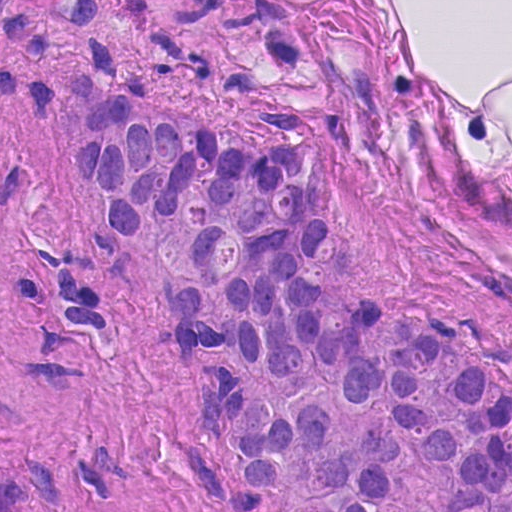
H&E-stained section of a sentinel lymph node (breast cancer), from a whole-slide image, viewed at about 40×: the field is about 0.12 mm across.
Tumour region outline (a closed clockwise path, crop pixels): (123, 90), (220, 129), (322, 150), (338, 256), (371, 297), (421, 309), (511, 374), (511, 511), (277, 511), (239, 490), (207, 450), (175, 291), (60, 147), (72, 97).
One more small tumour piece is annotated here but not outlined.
About 40% of this field is tumour.